Question: 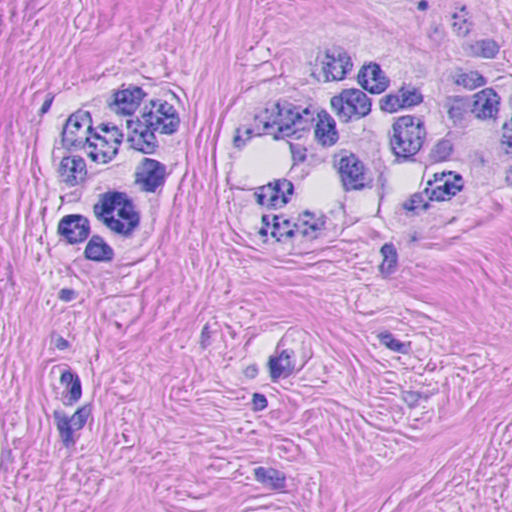
About what magnification does this crop show?

Choices:
 (A) about 2.5×
 (B) about 5×
 (C) about 10×
 (D) about 40×
 (E) about 20×

Answer: (D) about 40×
A 0.12-mm field of an H&E-stained sentinel lymph node from a breast-cancer patient (whole-slide image), shown at about 40×.
Boundaries of two metastatic tumour regions, simplified and listed clockwise, largest first: region 1: (358, 0), (470, 0), (511, 51), (511, 205), (446, 238), (394, 251), (349, 248), (311, 264), (264, 246), (225, 213), (223, 108), (299, 38), (348, 26), (399, 35); region 2: (95, 66), (145, 70), (185, 101), (191, 151), (183, 187), (165, 227), (137, 261), (84, 274), (49, 237), (50, 187), (39, 138), (49, 86).
About 35% of the image area is annotated as tumour.